Question: 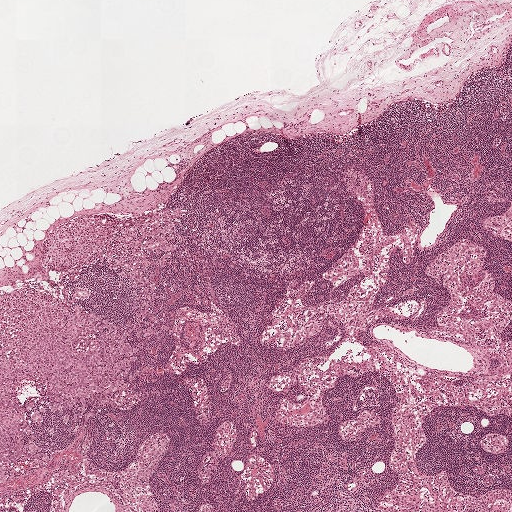
At roughly what magnification is this field shown?

Choices:
 (A) about 2.5×
 (B) about 20×
 (C) about 40×
 (D) about 10×
 (E) about 5×

Answer: (A) about 2.5×
H&E-stained section of a sentinel lymph node (breast cancer), from a whole-slide image, viewed at about 2.5×: the field is about 2.0 mm across.
Outlines of three tumour regions, largest first (closed clockwise paths, crop pixels): region 1: (78, 287), (88, 289), (78, 303), (129, 328), (126, 342), (137, 348), (125, 388), (92, 395), (88, 418), (72, 434), (70, 411), (64, 424), (64, 414), (49, 410), (31, 379), (19, 381), (17, 397), (33, 443), (48, 460), (0, 483), (0, 293), (22, 288), (63, 299); region 2: (162, 209), (186, 212), (172, 221), (168, 241), (175, 248), (163, 265), (154, 262), (162, 252), (144, 253), (145, 277), (163, 297), (154, 300), (157, 320), (151, 337), (135, 338), (129, 283), (104, 263), (72, 273), (42, 268), (44, 239), (59, 223), (92, 213), (130, 218); region 3: (41, 407), (44, 408), (45, 414), (44, 421), (41, 422), (38, 423), (34, 422), (32, 419), (30, 413), (32, 411).
The annotated tumour makes up about 10% of the crop.